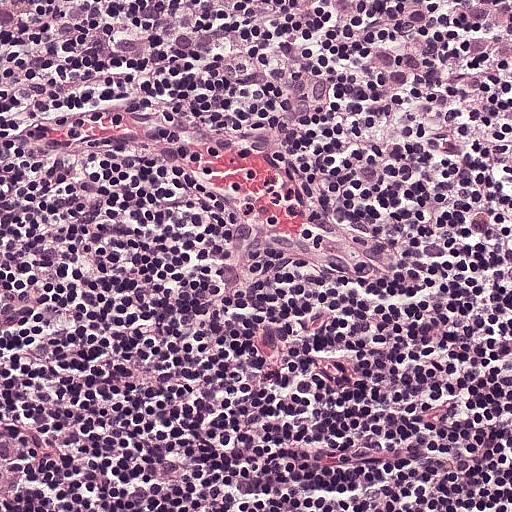
Lymph node section stained with H&E, from a whole-slide image of a breast-cancer sentinel node. Magnification about 20×, about 0.25 mm across the frame.
Question: Which parts of this field are metastatic tumour?
Answer: One metastatic tumour region; its boundary, reduced to 5 corners and listed clockwise: (0, 0), (511, 0), (511, 202), (97, 89), (4, 50).
About 25% of this field is tumour.